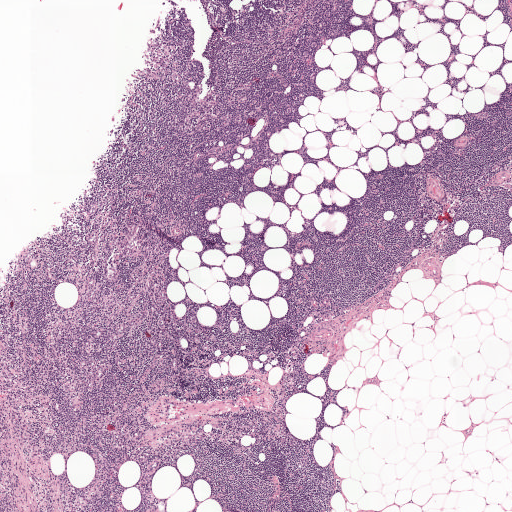
A 2.0-mm field of an H&E-stained sentinel lymph node from a breast-cancer patient (whole-slide image), shown at about 2.5×.